Question: 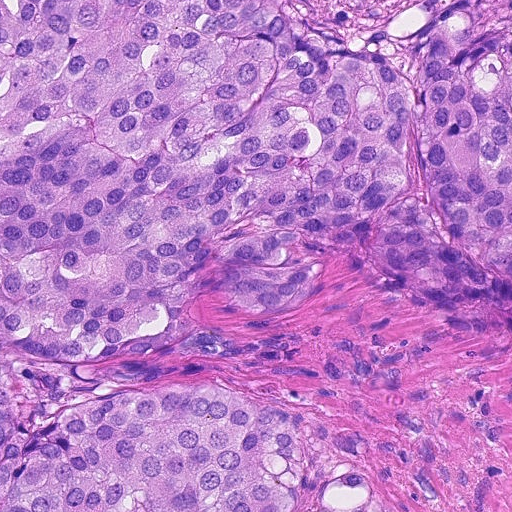
About what magnification does this crop show?

Choices:
 (A) about 20×
 (B) about 5×
 (C) about 10×
 (D) about 2.5×
 (E) about 40×

Answer: (A) about 20×
Lymph node section stained with H&E, from a whole-slide image of a breast-cancer sentinel node. Magnification about 20×, about 0.23 mm across the frame.
This field holds annotated metastatic tumour.
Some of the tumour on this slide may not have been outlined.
Tumour region outline (a closed clockwise path, crop pixels): (0, 0), (511, 0), (511, 334), (386, 276), (346, 242), (303, 315), (240, 310), (208, 292), (161, 336), (106, 366), (283, 404), (339, 438), (404, 508), (0, 511).
About 80% of the image area is annotated as tumour.
Question: 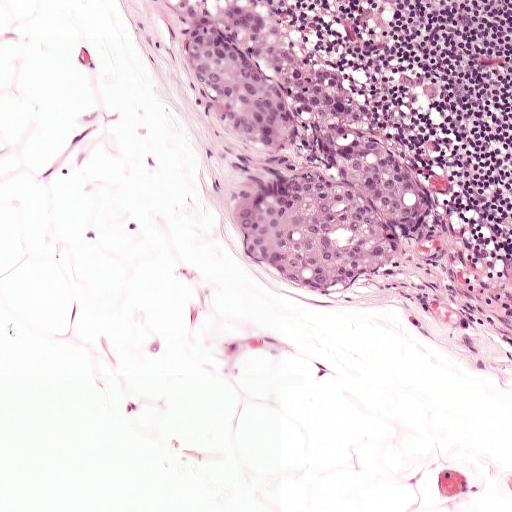
About what magnification does this crop show?

Choices:
 (A) about 2.5×
 (B) about 10×
 (C) about 20×
 (D) about 40×
 (E) about 5×

Answer: (B) about 10×
H&E-stained section of a sentinel lymph node (breast cancer), from a whole-slide image, viewed at about 10×: the field is about 0.5 mm across.
One metastatic tumour region; its boundary, reduced to 22 corners and listed clockwise: (216, 1), (242, 3), (328, 62), (366, 129), (410, 155), (432, 200), (424, 223), (400, 232), (381, 279), (332, 291), (258, 271), (237, 253), (229, 229), (238, 205), (307, 176), (337, 173), (281, 105), (288, 146), (245, 146), (204, 119), (182, 44), (192, 20).
Tumour covers about 15% of the frame.
Question: 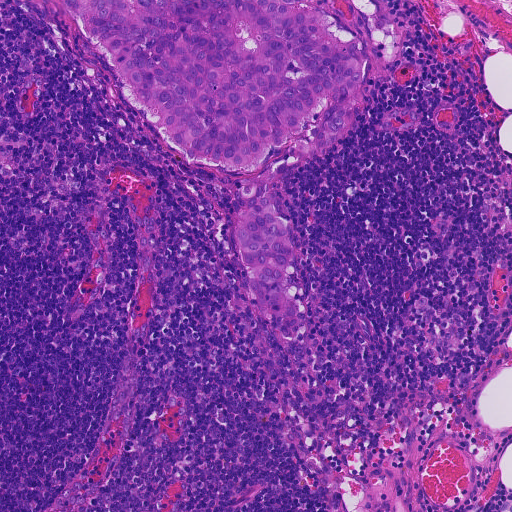
About what magnification does this crop show?

Choices:
 (A) about 5×
 (B) about 40×
 (C) about 20×
 (D) about 10×
 (E) about 2.5×

Answer: (D) about 10×
A 0.46-mm field of an H&E-stained sentinel lymph node from a breast-cancer patient (whole-slide image), shown at about 10×.
Outlines of two tumour regions, largest first (closed clockwise paths, crop pixels): region 1: (54, 0), (302, 0), (294, 7), (320, 10), (326, 28), (344, 43), (355, 40), (361, 75), (351, 122), (334, 144), (314, 151), (316, 120), (302, 125), (281, 148), (272, 145), (255, 171), (202, 166), (166, 144), (132, 106); region 2: (265, 195), (275, 203), (288, 225), (294, 250), (279, 285), (285, 296), (297, 301), (298, 313), (295, 318), (282, 318), (260, 309), (240, 263), (241, 254), (235, 243), (234, 230), (238, 218), (252, 198).
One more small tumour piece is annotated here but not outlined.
About 15% of the image area is annotated as tumour.
Question: 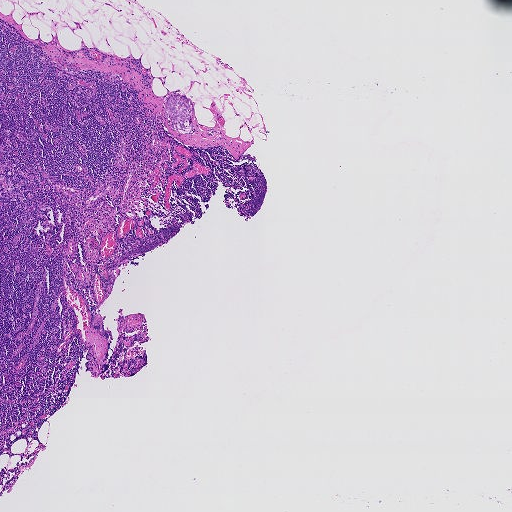
About what magnification does this crop show?

Choices:
 (A) about 2.5×
 (B) about 40×
 (C) about 10×
 (D) about 20×
 (E) about 5×

Answer: (A) about 2.5×
This is a crop of a whole-slide image: an H&E-stained breast-cancer sentinel lymph node section at roughly 2.5× magnification (the crop spans about 1.9 mm).
The outlined metastatic tumour's edge, as a closed clockwise path of 11 points: (176, 93), (185, 95), (192, 102), (193, 107), (191, 119), (193, 133), (185, 134), (173, 130), (164, 112), (166, 103), (165, 97).
The annotated tumour makes up under 5% of the crop.